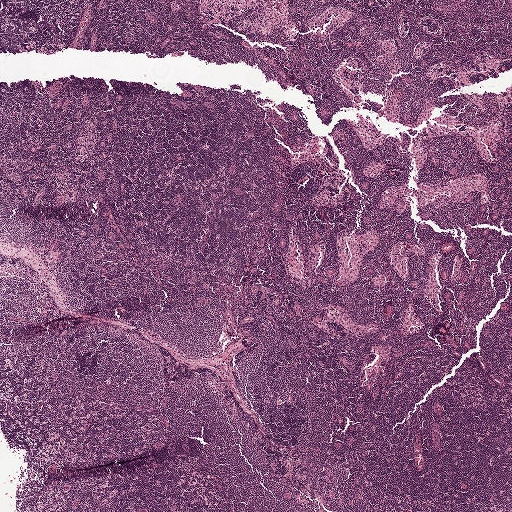
A 2.0-mm field of an H&E-stained sentinel lymph node from a breast-cancer patient (whole-slide image), shown at about 2.5×.